This is a crop of a whole-slide image: an H&E-stained breast-cancer sentinel lymph node section at roughly 20× magnification (the crop spans about 0.26 mm).
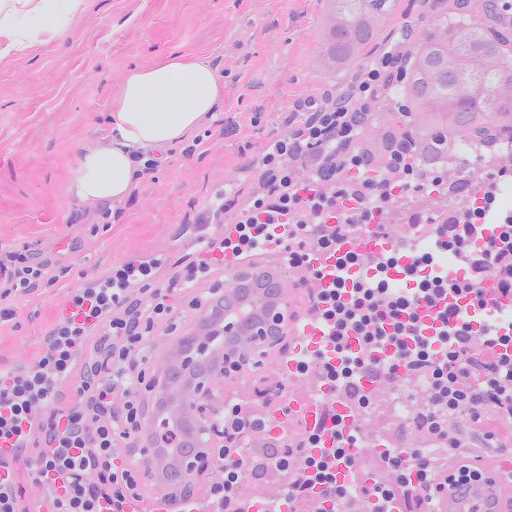
One metastatic tumour region; its boundary, reduced to 12 corners and listed clockwise: (301, 0), (511, 0), (511, 147), (422, 181), (360, 184), (342, 162), (356, 138), (360, 108), (338, 88), (303, 89), (276, 76), (286, 21).
Tumour covers about 15% of the frame.